Image:
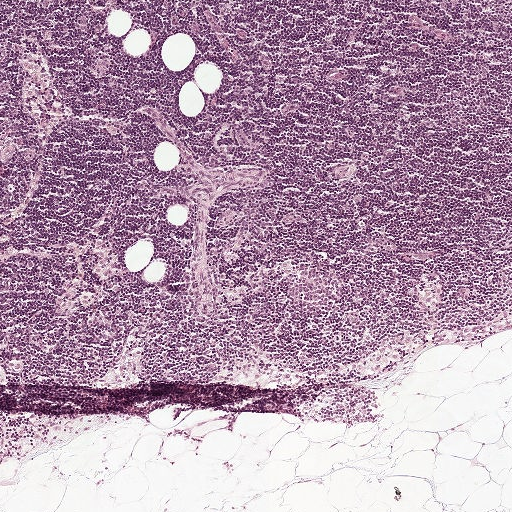
This is a crop of a whole-slide image: an H&E-stained breast-cancer sentinel lymph node section at roughly 5× magnification (the crop spans about 1 mm).
Question:
Is there metastatic carcinoma in this field?
Answer:
No: no metastatic tumour is outlined anywhere in this field.